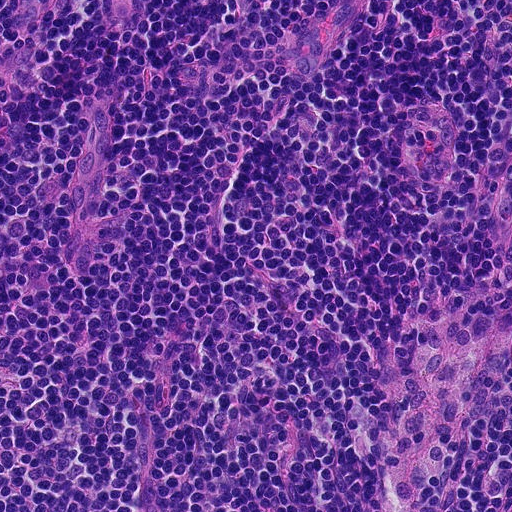
Lymph node section stained with H&E, from a whole-slide image of a breast-cancer sentinel node. Magnification about 20×, about 0.23 mm across the frame.
Question: Does this lymph node field contain metastatic tumour?
Answer: No: no metastatic tumour is outlined anywhere in this field.